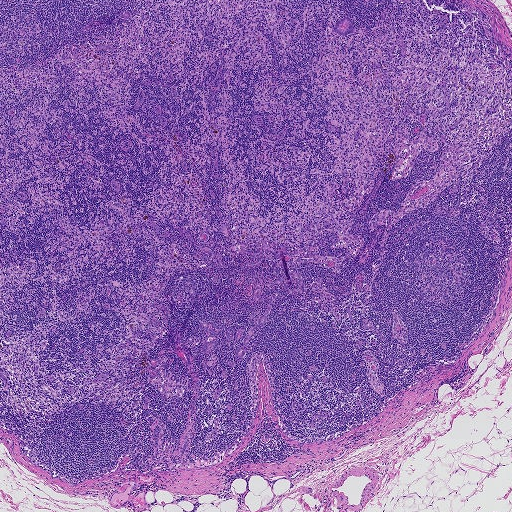
This is a crop of a whole-slide image: an H&E-stained breast-cancer sentinel lymph node section at roughly 2.5× magnification (the crop spans about 1.9 mm).
Seven metastatic tumour regions, each outlined as a closed clockwise path in crop pixels (x, y), largest first: region 1: (201, 322), (213, 323), (221, 331), (216, 335), (218, 343), (217, 347), (209, 353), (204, 352), (202, 348), (204, 339), (209, 333), (199, 327), (197, 325); region 2: (261, 240), (264, 240), (271, 251), (270, 252), (264, 252), (264, 255), (272, 256), (273, 255), (272, 252), (276, 253), (281, 249), (280, 246), (284, 245), (285, 249), (280, 253), (284, 264), (285, 266), (291, 264), (294, 266), (291, 268), (288, 266), (283, 268), (275, 265), (275, 264), (278, 264), (282, 260), (279, 257), (268, 259), (264, 258), (263, 260), (261, 258), (257, 259), (246, 255), (242, 251), (242, 248), (248, 250), (253, 254), (258, 253), (260, 250); region 3: (268, 306), (270, 306), (270, 309), (266, 318), (267, 321), (265, 324), (259, 327), (254, 331), (247, 345), (244, 355), (242, 358), (239, 358), (236, 357), (235, 354), (236, 351), (240, 346), (243, 345), (243, 340), (250, 329), (252, 327), (253, 324), (252, 323), (254, 320), (256, 318), (259, 318), (265, 312); region 4: (290, 271), (298, 273), (304, 284), (303, 290), (300, 290), (292, 295), (291, 291), (288, 291), (281, 285), (271, 288), (267, 286), (267, 282), (275, 282), (278, 278), (282, 279); region 5: (343, 16), (350, 18), (353, 28), (350, 34), (344, 35), (334, 32), (333, 29), (335, 22); region 6: (258, 286), (259, 287), (259, 291), (258, 294), (259, 296), (258, 297), (257, 300), (256, 301), (250, 301), (249, 300), (254, 298), (255, 295), (256, 290), (255, 288), (256, 287); region 7: (225, 328), (228, 331), (231, 337), (230, 343), (226, 343), (224, 341), (226, 339), (226, 334).
Region 4 encloses a non-tumour hole of about 25% of its area.
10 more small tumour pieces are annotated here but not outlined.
Under 5% of the image area is annotated as tumour.